Image:
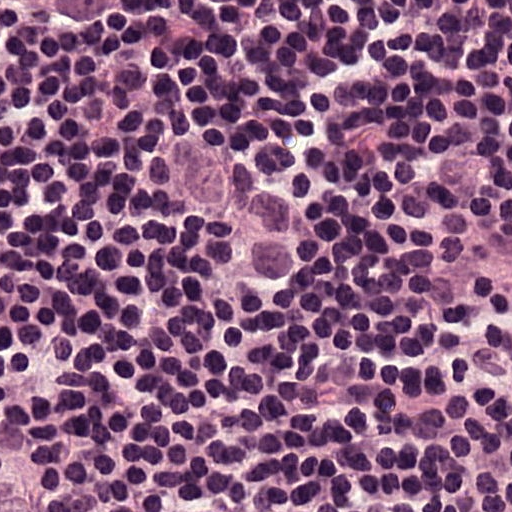
This is a crop of a whole-slide image: an H&E-stained breast-cancer sentinel lymph node section at roughly 40× magnification (the crop spans about 0.12 mm).
Question:
Where is the metastatic tumour in this field?
Answer:
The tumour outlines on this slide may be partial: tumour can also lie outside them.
Outlines of three tumour regions, largest first (closed clockwise paths, crop pixels): region 1: (222, 134), (299, 193), (318, 257), (258, 291), (219, 266), (226, 224), (194, 214), (157, 161), (181, 138); region 2: (0, 0), (130, 0), (88, 31), (0, 30); region 3: (0, 436), (4, 436), (49, 488), (49, 511), (0, 511).
About 10% of the image area is annotated as tumour.